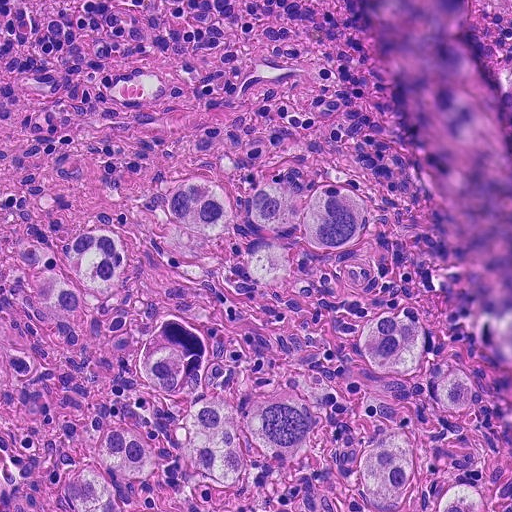
A 0.23-mm field of an H&E-stained sentinel lymph node from a breast-cancer patient (whole-slide image), shown at about 20×.
Boundaries of four metastatic tumour regions, simplified and listed clockwise, largest first: region 1: (416, 312), (476, 388), (464, 410), (438, 403), (428, 379), (408, 382), (411, 433), (432, 480), (479, 484), (497, 511), (419, 511), (414, 492), (378, 508), (360, 488), (370, 437), (391, 424), (374, 415), (325, 420), (313, 444), (340, 511), (70, 511), (62, 472), (84, 460), (92, 408), (160, 438), (184, 403), (138, 374), (132, 349), (174, 314), (198, 322), (209, 344), (210, 395), (237, 404), (290, 377), (364, 390), (364, 317); region 2: (198, 176), (245, 196), (276, 180), (300, 190), (325, 179), (351, 184), (367, 204), (363, 229), (344, 246), (319, 250), (295, 239), (308, 271), (292, 292), (242, 298), (219, 283), (190, 280), (166, 266), (137, 212), (152, 190), (173, 178); region 3: (106, 227), (128, 240), (128, 265), (112, 287), (84, 290), (90, 310), (66, 315), (42, 306), (18, 262), (28, 238), (51, 250), (66, 272), (62, 248), (81, 231); region 4: (511, 65), (511, 138), (499, 116), (496, 89).
About 30% of this field is tumour.